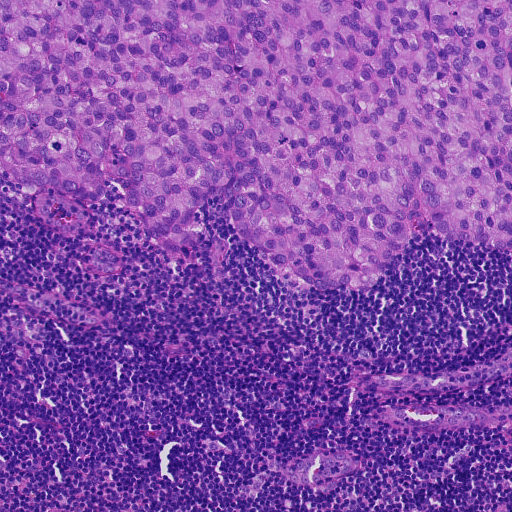
Lymph node section stained with H&E, from a whole-slide image of a breast-cancer sentinel node. Magnification about 10×, about 0.46 mm across the frame.
Tumour region outline (a closed clockwise path, crop pixels): (0, 0), (511, 0), (511, 254), (420, 230), (367, 290), (309, 290), (273, 272), (216, 198), (200, 208), (193, 246), (175, 255), (142, 232), (112, 184), (95, 207), (17, 185), (0, 165).
Tumour covers about 45% of the frame.